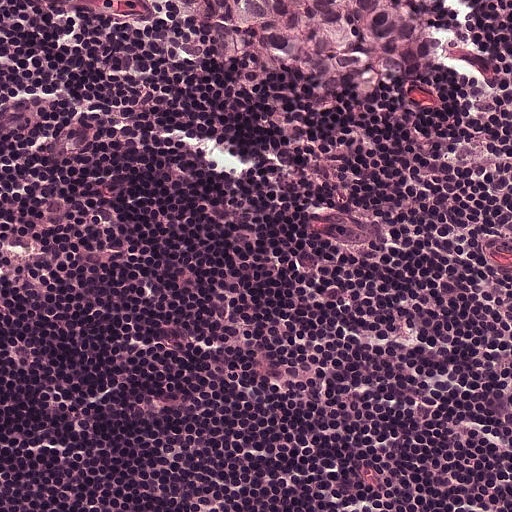
A 0.25-mm field of an H&E-stained sentinel lymph node from a breast-cancer patient (whole-slide image), shown at about 20×.
The outlined metastatic tumour's edge, as a closed clockwise path of 11 points: (414, 0), (445, 50), (445, 59), (435, 74), (408, 90), (376, 100), (346, 98), (324, 82), (308, 58), (281, 40), (238, 1).
Tumour covers about 5% of the frame.